Question: 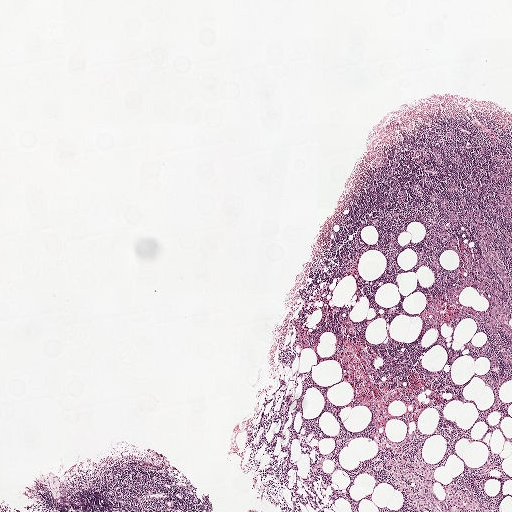
Which magnification is this H&E lymph node field most likely shown at?

Choices:
 (A) about 2.5×
 (B) about 5×
 (C) about 20×
 (D) about 10×
 (E) about 40×

Answer: (A) about 2.5×
Lymph node section stained with H&E, from a whole-slide image of a breast-cancer sentinel node. Magnification about 2.5×, about 2.0 mm across the frame.
Metastatic tumour is annotated in this field.
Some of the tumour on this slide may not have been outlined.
The outlined metastatic tumour's edge, as a closed clockwise path of 24 points: (418, 121), (511, 147), (511, 379), (501, 386), (499, 397), (511, 402), (486, 417), (486, 412), (496, 400), (482, 376), (490, 366), (484, 358), (473, 361), (466, 346), (484, 346), (487, 334), (468, 318), (434, 331), (424, 327), (434, 278), (418, 254), (425, 230), (395, 213), (365, 144).
About 10% of the image area is annotated as tumour.
Question: 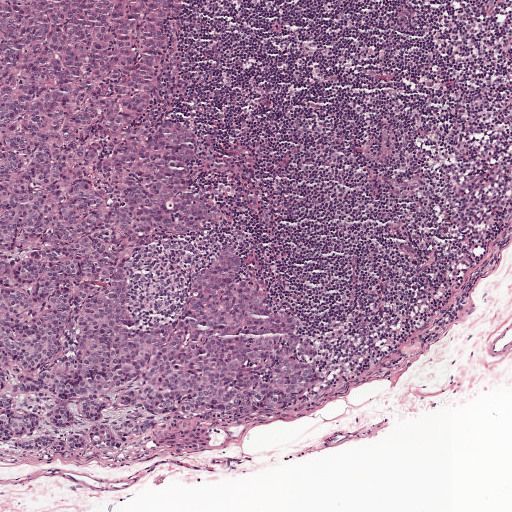
Which magnification is this H&E lymph node field most likely shown at?

Choices:
 (A) about 5×
 (B) about 10×
 (C) about 20×
 (D) about 2.5×
 (E) about 40×

Answer: (A) about 5×
A 1-mm field of an H&E-stained sentinel lymph node from a breast-cancer patient (whole-slide image), shown at about 5×.
The outlined metastatic tumour's edge, as a closed clockwise path of 19 points: (0, 0), (183, 0), (156, 107), (196, 131), (196, 190), (223, 223), (149, 244), (133, 259), (130, 304), (143, 321), (172, 318), (198, 267), (230, 241), (270, 304), (315, 328), (329, 361), (290, 409), (193, 454), (0, 453).
Tumour covers about 40% of the frame.
Question: 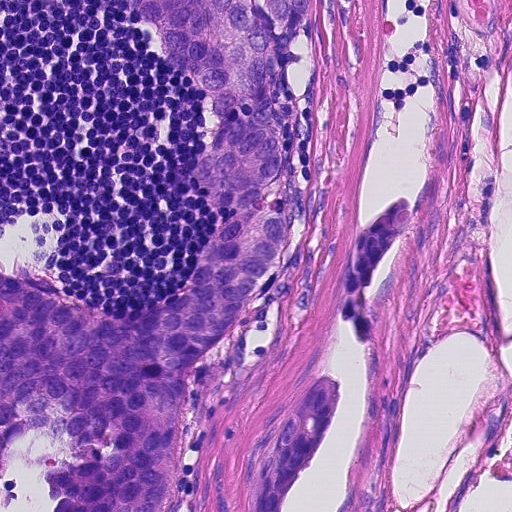
Which magnification is this H&E lymph node field most likely shown at?

Choices:
 (A) about 2.5×
 (B) about 40×
 (C) about 20×
 (D) about 5×
 (E) about 10×

Answer: (C) about 20×
Lymph node section stained with H&E, from a whole-slide image of a breast-cancer sentinel node. Magnification about 20×, about 0.23 mm across the frame.
The outlined metastatic tumour's edge, as a closed clockwise path of 22 points: (128, 0), (303, 0), (262, 86), (293, 158), (289, 236), (194, 367), (184, 511), (48, 511), (40, 477), (46, 462), (69, 458), (63, 432), (50, 426), (0, 461), (0, 266), (78, 302), (156, 304), (186, 279), (224, 212), (190, 171), (207, 95), (144, 48).
The annotated tumour makes up about 25% of the crop.
Question: 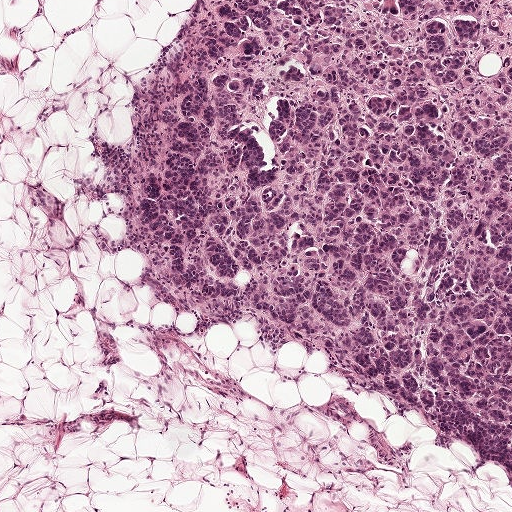
Which magnification is this H&E lymph node field most likely shown at?

Choices:
 (A) about 20×
 (B) about 10×
 (C) about 5×
 (D) about 2.5×
 (E) about 40×

Answer: (C) about 5×
A 1-mm field of an H&E-stained sentinel lymph node from a breast-cancer patient (whole-slide image), shown at about 5×.
Boundaries of two metastatic tumour regions, simplified and listed clockwise, largest first: region 1: (220, 0), (511, 0), (511, 494), (472, 447), (445, 450), (421, 417), (394, 416), (370, 391), (351, 391), (326, 352), (266, 352), (254, 314), (203, 323), (159, 297), (142, 272), (147, 259), (120, 249), (127, 208), (99, 184), (132, 132), (154, 65); region 2: (32, 189), (58, 196), (64, 204), (65, 212), (60, 222), (58, 234), (53, 239), (49, 238), (45, 216), (29, 198), (29, 190).
About 55% of this field is tumour.